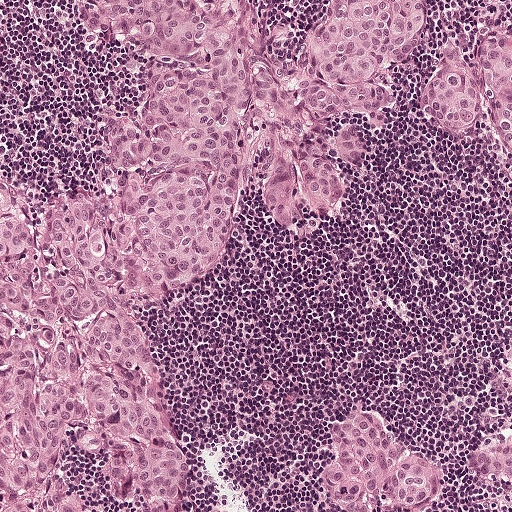
This is a crop of a whole-slide image: an H&E-stained breast-cancer sentinel lymph node section at roughly 10× magnification (the crop spans about 0.5 mm).
Metastatic tumour is annotated in this field.
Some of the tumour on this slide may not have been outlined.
Outlines of four tumour regions, largest first (closed clockwise paths, crop pixels): region 1: (261, 0), (279, 62), (327, 0), (430, 6), (424, 56), (386, 88), (394, 125), (340, 164), (340, 206), (287, 242), (258, 167), (201, 274), (142, 318), (187, 428), (184, 511), (112, 506), (82, 458), (90, 511), (0, 511), (0, 173), (58, 215), (108, 175), (134, 100), (75, 1); region 2: (372, 400), (395, 434), (420, 444), (434, 455), (445, 471), (445, 479), (444, 490), (430, 511), (320, 510), (314, 496), (312, 476), (325, 452), (328, 425), (350, 402); region 3: (510, 12), (511, 161), (486, 140), (446, 142), (420, 129), (420, 94), (430, 75), (455, 56), (478, 48), (486, 34); region 4: (511, 343), (511, 502), (488, 480), (474, 472), (470, 465), (470, 460), (479, 441), (510, 423), (510, 408), (507, 401), (503, 400), (497, 381), (497, 366).
The annotated tumour makes up about 50% of the crop.